This is a crop of a whole-slide image: an H&E-stained breast-cancer sentinel lymph node section at roughly 10× magnification (the crop spans about 0.46 mm).
Image:
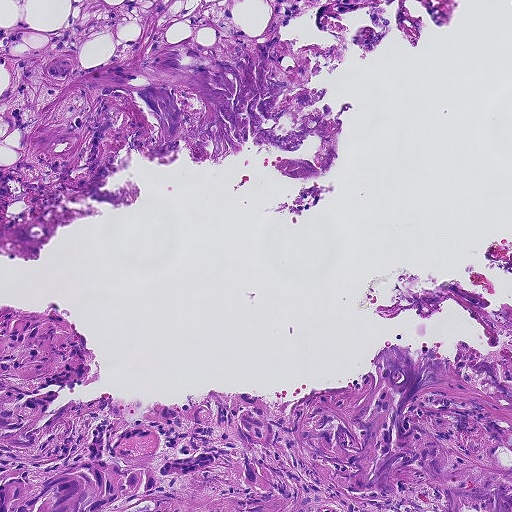
Question:
Is there metastatic carcinoma in this field?
Answer:
Yes.
Metastatic tumour outline, simplified to 14 points and listed clockwise in crop pixels (x, y): (0, 308), (56, 317), (94, 350), (93, 384), (44, 388), (58, 400), (46, 412), (83, 399), (288, 400), (354, 384), (389, 348), (510, 352), (511, 511), (0, 511).
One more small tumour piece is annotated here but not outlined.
About 25% of the image area is annotated as tumour.